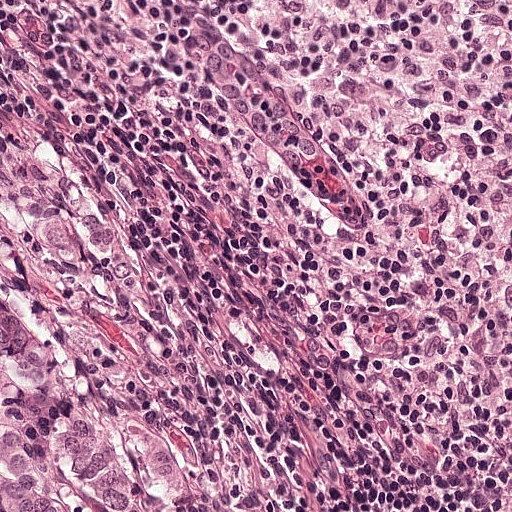
A 0.25-mm field of an H&E-stained sentinel lymph node from a breast-cancer patient (whole-slide image), shown at about 20×.
One metastatic tumour region; its boundary, reduced to 5 corners and listed clockwise: (0, 49), (100, 160), (192, 292), (300, 511), (0, 511).
About 30% of the image area is annotated as tumour.